Lymph node section stained with H&E, from a whole-slide image of a breast-cancer sentinel node. Magnification about 2.5×, about 2.0 mm across the frame.
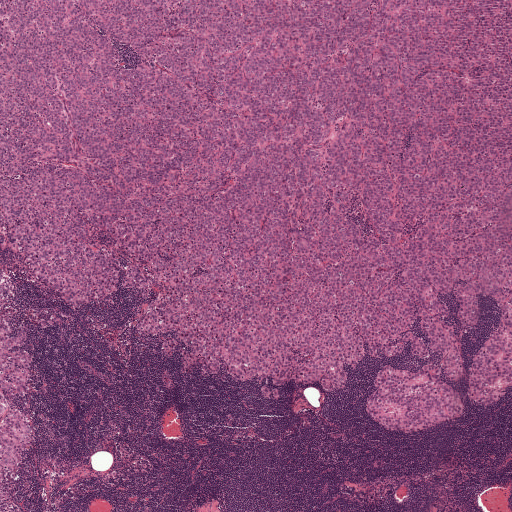
Two metastatic tumour regions, each outlined as a closed clockwise path in crop pixels (x, y), largest first: region 1: (0, 0), (511, 0), (504, 405), (465, 397), (503, 315), (490, 296), (460, 340), (456, 388), (467, 409), (409, 435), (362, 406), (385, 366), (419, 369), (435, 354), (421, 363), (409, 344), (348, 369), (338, 393), (266, 400), (162, 361), (136, 333), (156, 293), (74, 308), (2, 239); region 2: (0, 260), (19, 289), (23, 315), (28, 322), (29, 347), (37, 391), (31, 396), (14, 398), (36, 426), (37, 434), (36, 443), (22, 459), (17, 484), (2, 509).
The annotated tumour makes up about 75% of the crop.